Lymph node section stained with H&E, from a whole-slide image of a breast-cancer sentinel node. Magnification about 10×, about 0.5 mm across the frame.
Image:
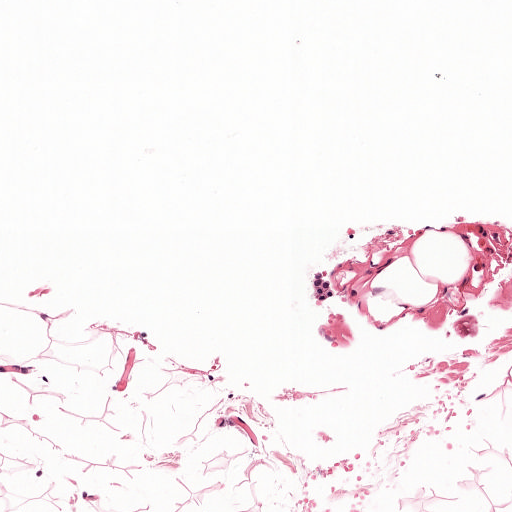
Question:
Outline the metastatic carcinoma in this image, as closed paths of (x, y) pixel coordinates.
Answer:
One metastatic tumour region; its boundary, reduced to 7 corners and listed clockwise: (318, 271), (328, 276), (336, 296), (328, 308), (320, 308), (310, 298), (313, 276).
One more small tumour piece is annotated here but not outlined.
Under 5% of this field is tumour.